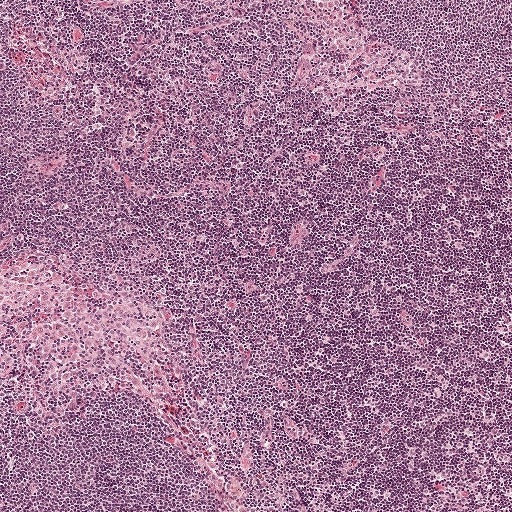
H&E-stained section of a sentinel lymph node (breast cancer), from a whole-slide image, viewed at about 5×: the field is about 1 mm across.